A 0.13-mm field of an H&E-stained sentinel lymph node from a breast-cancer patient (whole-slide image), shown at about 40×.
Image:
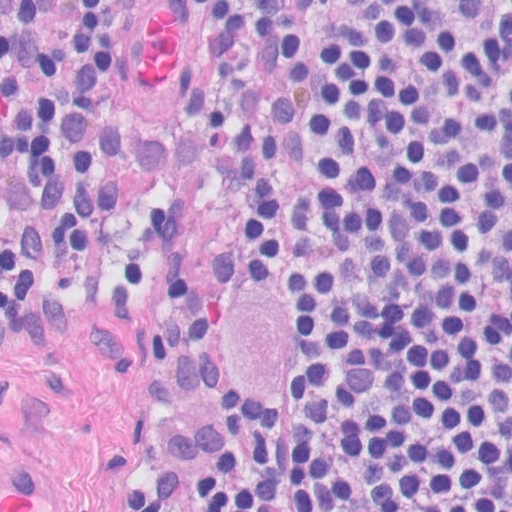
Question:
Where is the metastatic tumour in this field? Give each region's outline as (x, y) pixel points.
Answer:
Tumour region outline (a closed clockwise path, crop pixels): (266, 257), (296, 276), (300, 342), (286, 388), (253, 406), (226, 395), (211, 362), (220, 307), (244, 267).
Tumour covers about 5% of the frame.